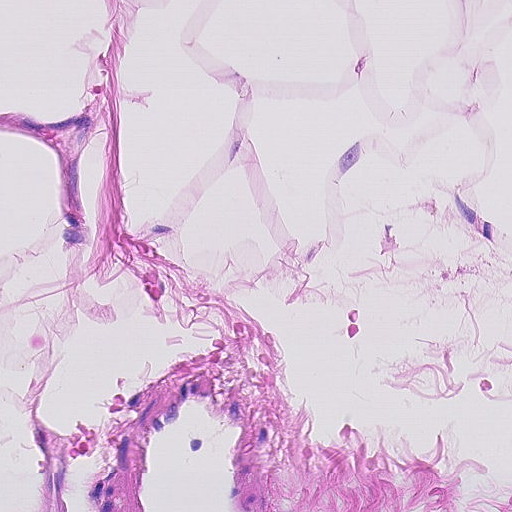
This is a crop of a whole-slide image: an H&E-stained breast-cancer sentinel lymph node section at roughly 20× magnification (the crop spans about 0.23 mm).
Question: Is any metastatic breast cancer visible in this crop?
Answer: No, this field holds no outlined metastasis.

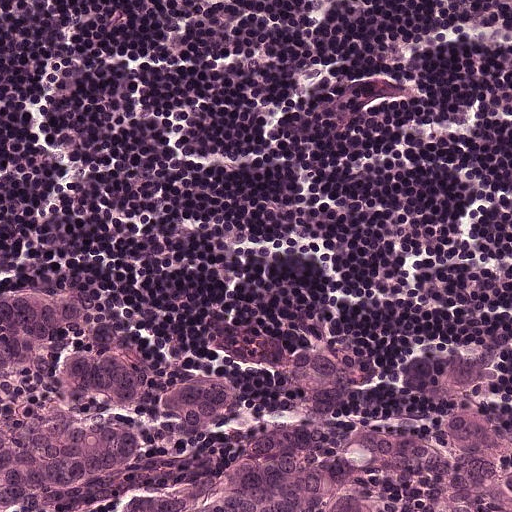
H&E-stained section of a sentinel lymph node (breast cancer), from a whole-slide image, viewed at about 20×: the field is about 0.25 mm across.
Question: Is any metastatic breast cancer visible in this crop?
Answer: Yes.
One metastatic tumour region; its boundary, reduced to 21 corners and listed clockwise: (17, 300), (67, 300), (124, 331), (143, 357), (206, 374), (254, 404), (290, 394), (274, 360), (282, 344), (341, 344), (367, 350), (374, 381), (404, 409), (414, 394), (402, 350), (414, 335), (436, 333), (504, 366), (511, 511), (0, 511), (0, 305).
About 30% of this field is tumour.

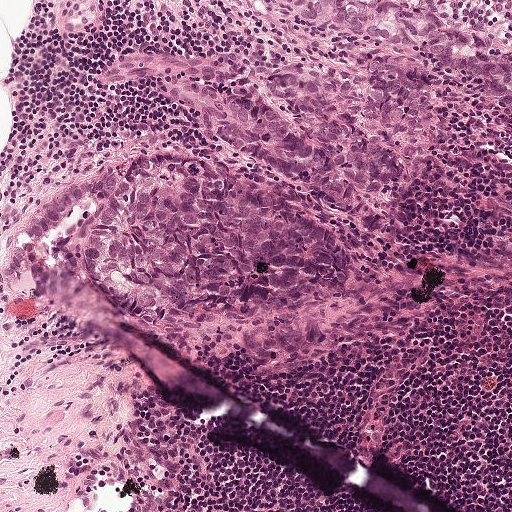
A 0.5-mm field of an H&E-stained sentinel lymph node from a breast-cancer patient (whole-slide image), shown at about 10×.
Question: Is any metastatic breast cancer visible in this crop?
Answer: Yes.
Boundaries of three metastatic tumour regions, simplified and listed clockwise, largest first: region 1: (163, 149), (216, 167), (329, 230), (348, 257), (341, 288), (266, 318), (198, 322), (122, 345), (36, 313), (10, 246), (49, 194), (121, 156); region 2: (221, 44), (257, 68), (331, 70), (360, 94), (364, 64), (402, 65), (423, 75), (437, 136), (418, 183), (379, 206), (386, 221), (380, 233), (359, 233), (291, 183), (207, 141), (156, 94), (99, 81), (102, 58), (128, 49); region 3: (276, 0), (406, 0), (444, 21), (464, 21), (497, 31), (511, 42), (511, 118), (487, 105), (478, 92), (424, 57), (388, 54), (360, 44), (318, 26).
About 35% of this field is tumour.

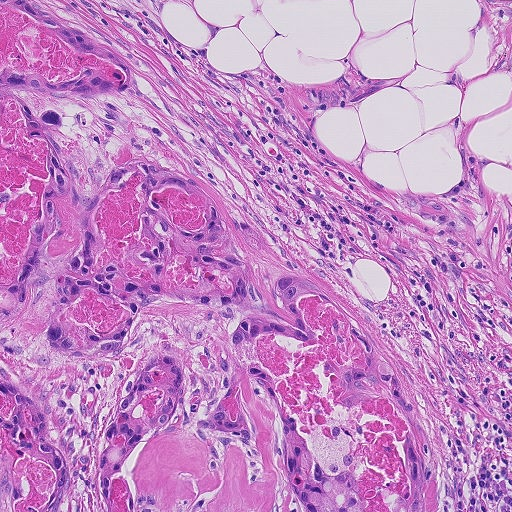
This is a crop of a whole-slide image: an H&E-stained breast-cancer sentinel lymph node section at roughly 10× magnification (the crop spans about 0.46 mm).
Question: Is any metastatic breast cancer visible in this crop?
Answer: Yes.
One metastatic tumour region; its boundary, reduced to 8 corners and listed clockwise: (0, 0), (36, 1), (120, 55), (255, 246), (375, 330), (416, 392), (437, 511), (0, 511).
About 55% of the image area is annotated as tumour.